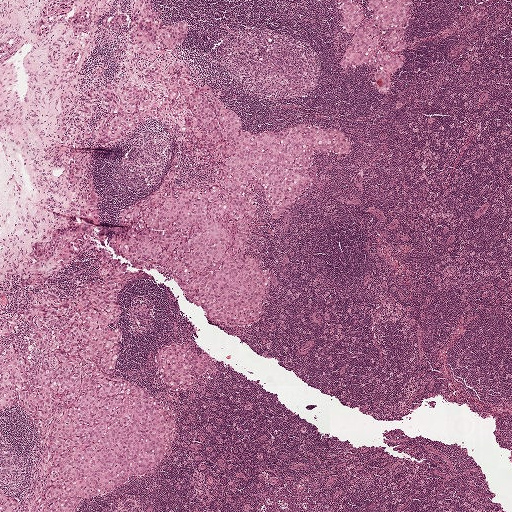
Lymph node section stained with H&E, from a whole-slide image of a breast-cancer sentinel node. Magnification about 2.5×, about 2.0 mm across the frame.
Question: Describe where the metastatic carcinoma lies in this crop.
Answer: The eight largest tumour regions' boundaries, simplified and listed clockwise, largest first: region 1: (140, 65), (187, 66), (187, 78), (235, 111), (240, 131), (303, 122), (352, 138), (348, 152), (312, 155), (310, 184), (280, 217), (256, 185), (248, 249), (271, 283), (246, 325), (212, 319), (172, 275), (114, 244), (149, 235), (120, 222), (119, 210), (172, 162), (174, 170), (172, 185), (210, 184), (217, 172), (214, 155), (190, 142), (184, 116), (200, 132), (185, 105), (98, 140), (112, 106), (99, 98), (103, 85), (143, 85), (152, 104), (166, 86); region 2: (107, 257), (129, 274), (115, 305), (112, 371), (180, 420), (148, 473), (66, 511), (0, 511), (0, 484), (18, 499), (26, 495), (34, 454), (24, 404), (0, 409), (0, 341), (15, 344), (29, 364), (38, 362), (24, 311), (32, 295), (71, 292), (98, 271), (96, 258); region 3: (335, 0), (356, 0), (366, 19), (374, 11), (367, 0), (411, 0), (403, 33), (406, 45), (402, 50), (405, 66), (390, 74), (390, 92), (379, 94), (372, 80), (375, 68), (340, 65), (343, 44), (354, 36), (342, 26), (342, 10); region 4: (187, 341), (188, 348), (195, 354), (208, 352), (210, 361), (199, 385), (178, 389), (161, 378), (154, 363), (157, 352), (162, 347), (172, 342); region 5: (131, 0), (150, 0), (154, 15), (165, 23), (177, 19), (186, 19), (189, 25), (184, 43), (176, 48), (168, 50), (144, 50), (132, 45), (133, 41), (129, 36), (129, 31), (138, 30), (150, 34), (157, 33), (149, 25), (130, 16), (130, 13), (134, 2); region 6: (49, 0), (64, 0), (69, 6), (67, 12), (57, 13), (53, 17), (51, 26), (41, 34), (37, 25), (40, 10), (41, 6); region 7: (85, 232), (88, 233), (87, 239), (83, 248), (75, 256), (63, 257), (58, 257), (59, 252), (64, 245), (77, 234); region 8: (61, 232), (61, 237), (53, 257), (48, 258), (36, 257), (32, 252), (35, 247), (48, 245), (52, 236).
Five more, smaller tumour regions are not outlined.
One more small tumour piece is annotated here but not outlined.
Tumour covers about 25% of the frame.